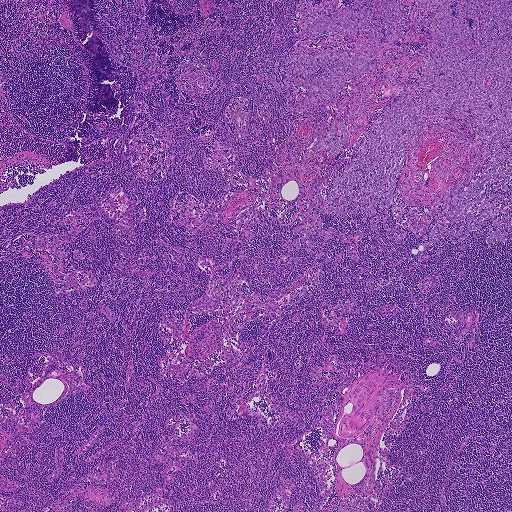
A 1.9-mm field of an H&E-stained sentinel lymph node from a breast-cancer patient (whole-slide image), shown at about 2.5×.
The outlined metastatic tumour's edge, as a closed clockwise path of 23 points: (354, 0), (511, 0), (511, 240), (486, 247), (487, 218), (460, 258), (457, 236), (418, 248), (402, 223), (421, 206), (400, 197), (387, 218), (386, 196), (286, 247), (382, 108), (312, 157), (337, 108), (297, 111), (282, 68), (298, 43), (351, 54), (338, 33), (299, 34).
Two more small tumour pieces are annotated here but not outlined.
Tumour covers about 15% of the frame.